Image:
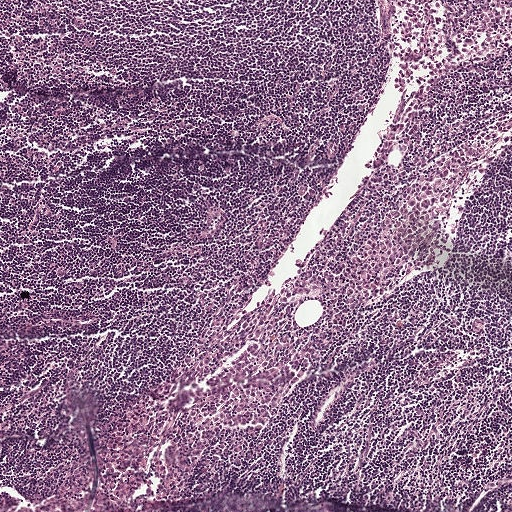
H&E-stained section of a sentinel lymph node (breast cancer), from a whole-slide image, viewed at about 5×: the field is about 1 mm across.
Question:
Trace the edge of each tumour region in this crop, as (x, y) pixel points.
Answer:
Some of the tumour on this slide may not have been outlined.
Tumour region outline (a closed clockwise path, crop pixels): (484, 0), (511, 0), (511, 18), (500, 18), (492, 15), (485, 8).
Under 5% of the image area is annotated as tumour.